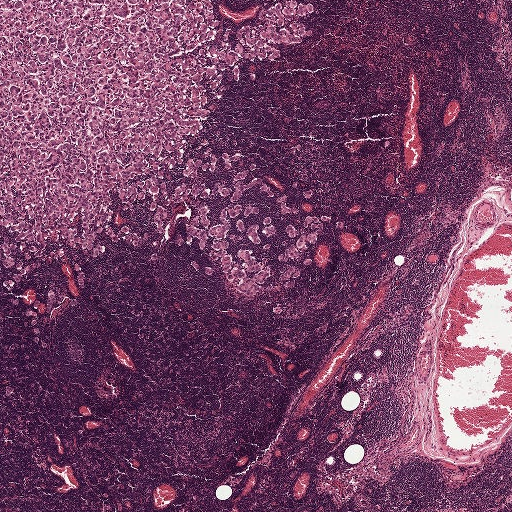
A 2.0-mm field of an H&E-stained sentinel lymph node from a breast-cancer patient (whole-slide image), shown at about 2.5×.
Question: Show where the tumour is in this image.
Answer: Boundaries of two metastatic tumour regions, simplified and listed clockwise, largest first: region 1: (0, 0), (312, 2), (313, 35), (253, 81), (228, 70), (204, 126), (298, 210), (280, 215), (257, 184), (238, 195), (259, 212), (227, 233), (265, 217), (274, 232), (230, 241), (236, 264), (268, 244), (278, 273), (286, 226), (343, 222), (296, 290), (269, 276), (250, 297), (190, 272), (196, 245), (149, 259), (190, 214), (156, 234), (149, 194), (133, 213), (114, 194), (117, 225), (150, 238), (102, 236), (84, 289), (58, 261), (0, 272); region 2: (48, 288), (55, 289), (55, 301), (44, 324), (44, 341), (47, 346), (43, 348), (37, 346), (30, 332), (29, 322), (24, 316), (24, 311), (34, 302), (45, 297), (45, 291).
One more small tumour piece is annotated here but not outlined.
Tumour covers about 25% of the frame.